Image:
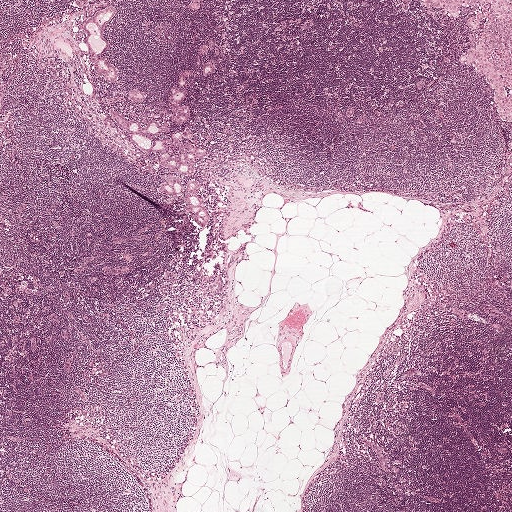
This is a crop of a whole-slide image: an H&E-stained breast-cancer sentinel lymph node section at roughly 2.5× magnification (the crop spans about 2.0 mm).
Question:
Which parts of this field are metastatic tumour?
Answer:
Boundaries of seven metastatic tumour regions, simplified and listed clockwise, largest first: region 1: (414, 0), (509, 0), (511, 122), (500, 122), (496, 115), (494, 95), (486, 81), (462, 64), (458, 57), (461, 50), (478, 41), (483, 34), (487, 18), (474, 29), (465, 24), (481, 6), (462, 7), (457, 19), (450, 21), (428, 13); region 2: (113, 110), (137, 124), (153, 121), (167, 123), (161, 139), (189, 127), (193, 133), (190, 142), (204, 147), (207, 155), (192, 174), (173, 173), (159, 165), (157, 155), (145, 153), (133, 142), (129, 133), (117, 125), (110, 116); region 3: (113, 5), (116, 7), (116, 11), (103, 26), (108, 46), (98, 56), (112, 65), (116, 69), (117, 81), (115, 83), (108, 83), (104, 80), (104, 78), (96, 75), (93, 67), (89, 65), (88, 57), (82, 42), (86, 34), (81, 24), (105, 6); region 4: (172, 174), (177, 177), (183, 190), (190, 180), (199, 182), (196, 196), (207, 208), (210, 214), (210, 221), (206, 227), (200, 227), (198, 225), (182, 195), (167, 195), (156, 190), (161, 178); region 5: (176, 85), (186, 93), (182, 103), (188, 104), (190, 108), (188, 121), (180, 124), (171, 121), (172, 106), (168, 96), (172, 86), (178, 88), (173, 86); region 6: (135, 89), (142, 91), (145, 98), (145, 101), (142, 103), (135, 103), (133, 103), (126, 97), (126, 94), (128, 91); region 7: (209, 62), (211, 63), (216, 68), (216, 71), (208, 75), (202, 75), (201, 71), (201, 66), (205, 63).
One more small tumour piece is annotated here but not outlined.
The annotated tumour makes up about 5% of the crop.